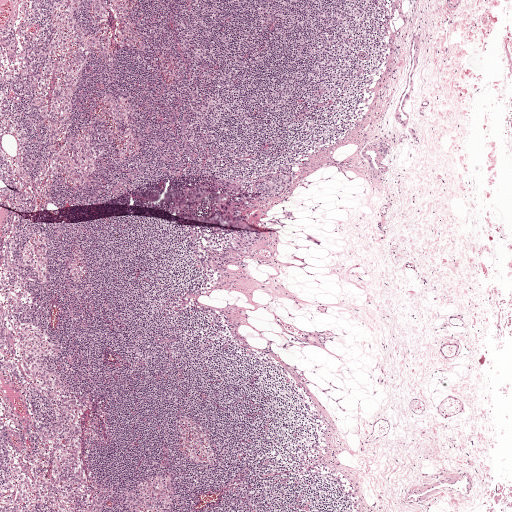
H&E-stained section of a sentinel lymph node (breast cancer), from a whole-slide image, viewed at about 2.5×: the field is about 2.0 mm across.
Boundaries of three metastatic tumour regions, simplified and listed clockwise, largest first: region 1: (243, 176), (242, 190), (234, 192), (225, 188), (216, 189), (205, 195), (194, 215), (172, 214), (166, 210), (169, 199), (177, 192), (206, 180); region 2: (277, 173), (289, 175), (288, 188), (284, 193), (263, 206), (248, 209), (243, 207), (241, 201), (244, 194), (257, 179); region 3: (244, 229), (275, 234), (274, 241), (266, 239), (247, 257), (235, 254), (227, 246).
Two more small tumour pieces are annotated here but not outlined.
Under 5% of this field is tumour.